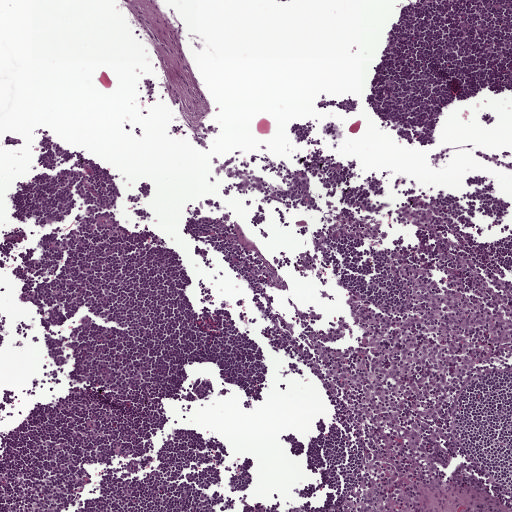
H&E-stained section of a sentinel lymph node (breast cancer), from a whole-slide image, viewed at about 5×: the field is about 1 mm across.